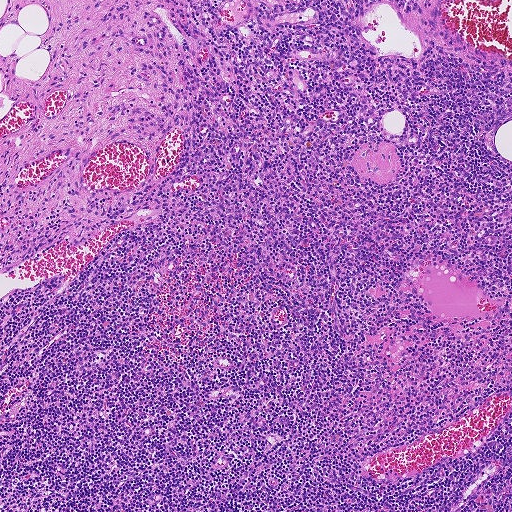
A 0.93-mm field of an H&E-stained sentinel lymph node from a breast-cancer patient (whole-slide image), shown at about 5×.